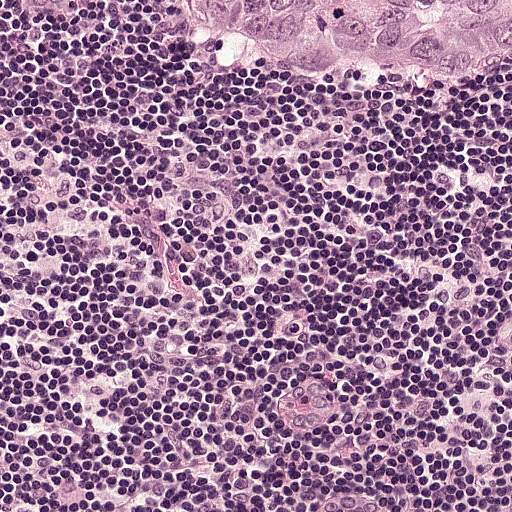
A 0.25-mm field of an H&E-stained sentinel lymph node from a breast-cancer patient (whole-slide image), shown at about 20×.
Metastatic tumour outline, simplified to 7 points and listed clockwise in crop pixels (x, y): (66, 0), (511, 0), (511, 86), (476, 98), (413, 100), (226, 82), (130, 41).
About 15% of this field is tumour.